This is a crop of a whole-slide image: an H&E-stained breast-cancer sentinel lymph node section at roughly 20× magnification (the crop spans about 0.25 mm).
Image:
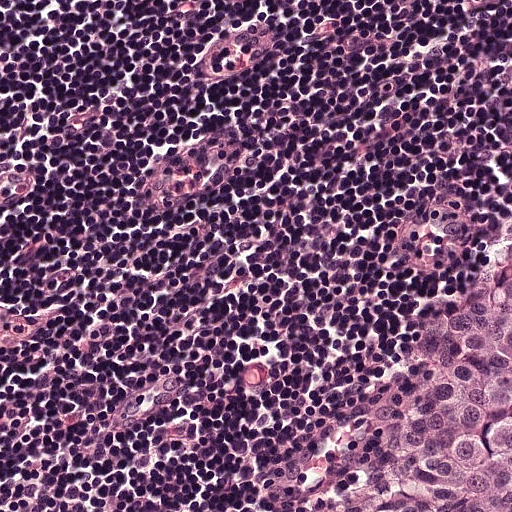
Question:
Trace the edge of each tumour region in this crop, as (x, y) pixel points.
Answer:
Metastatic tumour outline, simplified to 6 points and listed clockwise in crop pixels (x, y): (508, 178), (511, 511), (253, 511), (317, 436), (358, 325), (474, 230).
Tumour covers about 20% of the frame.